Question: 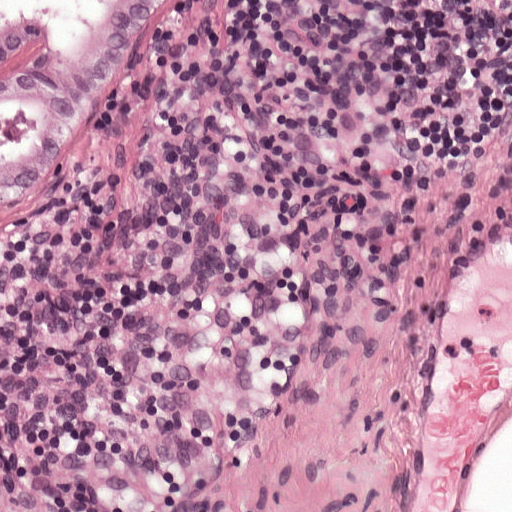
Lymph node section stained with H&E, from a whole-slide image of a breast-cancer sentinel node. Magnification about 20×, about 0.25 mm across the frame.
Roughly what share of this field is metastatic tumour?

Choices:
 (A) about 25% to 45%
 (B) about 5% or less
 (C) about 10% to 20%
 (D) none: no tumour is outlined
 (E) about 50% or more

Answer: (C) about 10% to 20%
About 10% of the field is tumour.
Metastatic tumour outline, simplified to 5 points and listed clockwise in crop pixels (x, y): (0, 0), (226, 0), (164, 64), (107, 176), (0, 219).